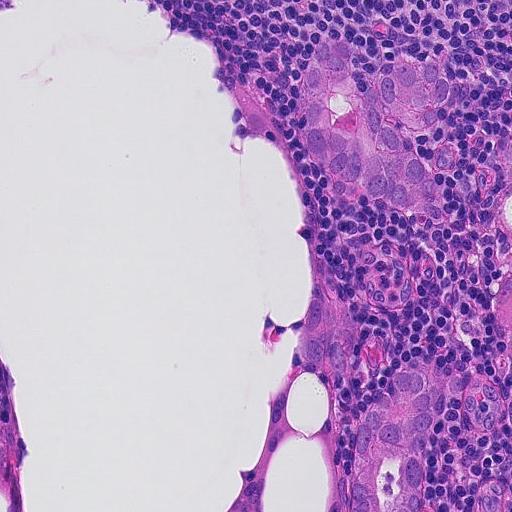
This is a crop of a whole-slide image: an H&E-stained breast-cancer sentinel lymph node section at roughly 20× magnification (the crop spans about 0.23 mm).
Four metastatic tumour regions, each outlined as a closed clockwise path in crop pixels (x, y), largest first: region 1: (328, 38), (349, 38), (363, 78), (370, 80), (380, 62), (400, 53), (420, 54), (440, 64), (450, 82), (450, 102), (441, 122), (422, 130), (400, 128), (448, 205), (436, 221), (376, 202), (322, 166), (300, 128), (296, 108), (312, 47); region 2: (424, 354), (441, 371), (444, 391), (429, 473), (432, 511), (347, 511), (355, 448), (381, 392), (405, 360); region 3: (312, 284), (320, 296), (340, 304), (355, 342), (353, 362), (337, 374), (317, 374), (298, 364), (294, 344); region 4: (511, 140), (511, 183), (508, 183), (502, 164), (507, 144).
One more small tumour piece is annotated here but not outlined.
About 15% of the image area is annotated as tumour.